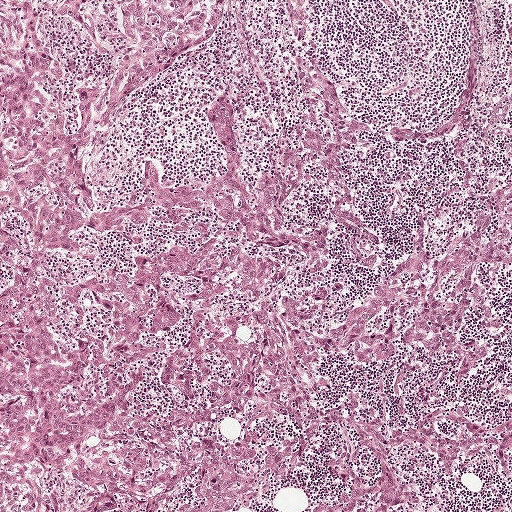
This is a crop of a whole-slide image: an H&E-stained breast-cancer sentinel lymph node section at roughly 5× magnification (the crop spans about 1 mm).
This field holds annotated metastatic tumour.
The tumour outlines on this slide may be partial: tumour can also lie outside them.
Outlines of two tumour regions, largest first (closed clockwise paths, crop pixels): region 1: (0, 0), (226, 0), (201, 41), (138, 78), (87, 148), (76, 140), (82, 98), (92, 80), (106, 74), (104, 63), (63, 18), (38, 20), (54, 54), (72, 150), (97, 179), (98, 204), (109, 208), (135, 197), (149, 216), (125, 238), (80, 233), (70, 256), (50, 253), (3, 269); region 2: (26, 275), (45, 279), (74, 338), (95, 338), (95, 394), (133, 382), (147, 390), (57, 459), (54, 485), (64, 511), (0, 511), (0, 292), (12, 279).
The annotated tumour makes up about 20% of the crop.